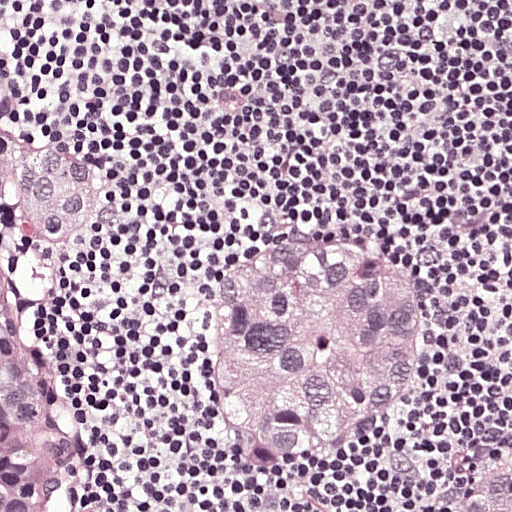
H&E-stained section of a sentinel lymph node (breast cancer), from a whole-slide image, viewed at about 20×: the field is about 0.25 mm across.
Boundaries of three metastatic tumour regions, simplified and listed clockwise, largest first: region 1: (288, 232), (406, 270), (415, 300), (414, 332), (380, 410), (337, 452), (314, 458), (260, 456), (240, 444), (218, 402), (208, 327), (223, 273), (260, 241); region 2: (511, 463), (511, 511), (431, 511), (454, 490), (490, 464); region 3: (329, 0), (406, 0), (390, 15), (357, 19), (334, 12).
One more annotated tumour region covers about 10% of the frame and lies mostly in its left half.
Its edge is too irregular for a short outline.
The annotated tumour makes up about 25% of the crop.